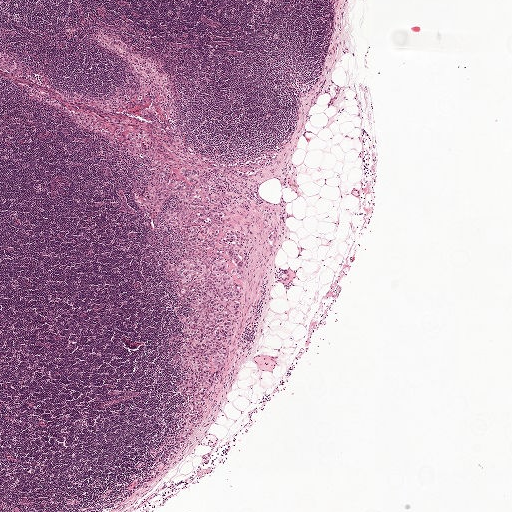
This is a crop of a whole-slide image: an H&E-stained breast-cancer sentinel lymph node section at roughly 2.5× magnification (the crop spans about 2.0 mm).
Outlines of three tumour regions, largest first (closed clockwise paths, crop pixels): region 1: (192, 195), (223, 210), (227, 221), (220, 231), (238, 234), (247, 270), (223, 368), (192, 437), (169, 459), (191, 400), (179, 390), (182, 371), (172, 360), (180, 351), (181, 320), (207, 287), (203, 282), (182, 294), (168, 273), (166, 266), (192, 248), (184, 230), (160, 216), (166, 206); region 2: (144, 130), (150, 134), (148, 145), (142, 153), (131, 155), (125, 150), (127, 140), (125, 135), (132, 131); region 3: (188, 164), (198, 171), (200, 175), (200, 185), (196, 186), (189, 183), (180, 174), (179, 169).
The annotated tumour makes up about 5% of the crop.